H&E-stained section of a sentinel lymph node (breast cancer), from a whole-slide image, viewed at about 20×: the field is about 0.25 mm across.
Question: 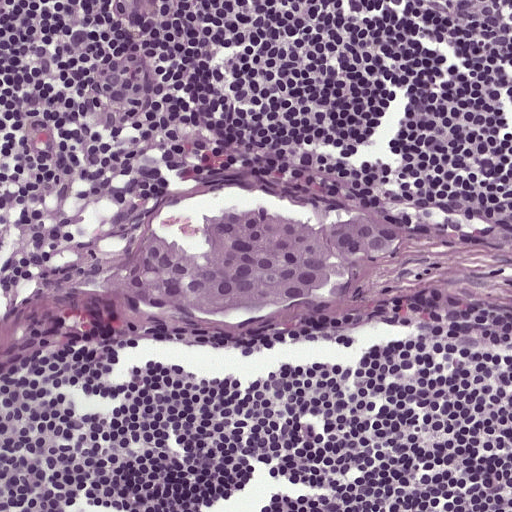
What fraction of the image area is metastatic tumour?

Choices:
 (A) none: no tumour is outlined
 (B) about 5% or less
 (C) about 25% to 45%
 (D) about 50% or more
 (E) about 10% to 20%

Answer: (E) about 10% to 20%
About 10% of the field is tumour.
Tumour region outline (a closed clockwise path, crop pixels): (260, 206), (322, 221), (364, 214), (392, 222), (405, 234), (389, 257), (356, 266), (349, 277), (335, 280), (327, 294), (298, 302), (214, 314), (168, 311), (100, 290), (104, 281), (121, 253), (145, 232), (158, 225), (198, 250), (201, 222), (211, 212).